Lymph node section stained with H&E, from a whole-slide image of a breast-cancer sentinel node. Magnification about 10×, about 0.46 mm across the frame.
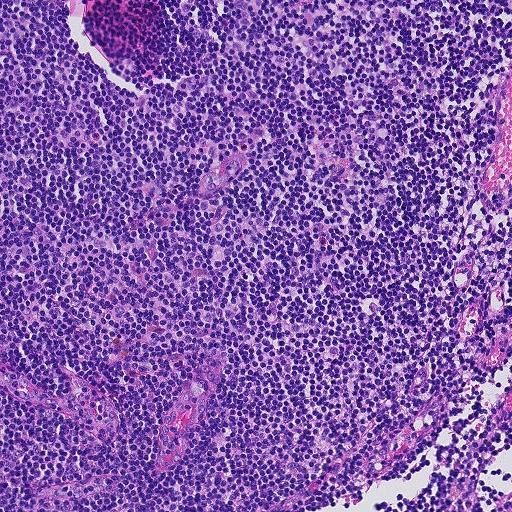
Question: Is there metastatic carcinoma in this field?
Answer: No, this field holds no outlined metastasis.